Image:
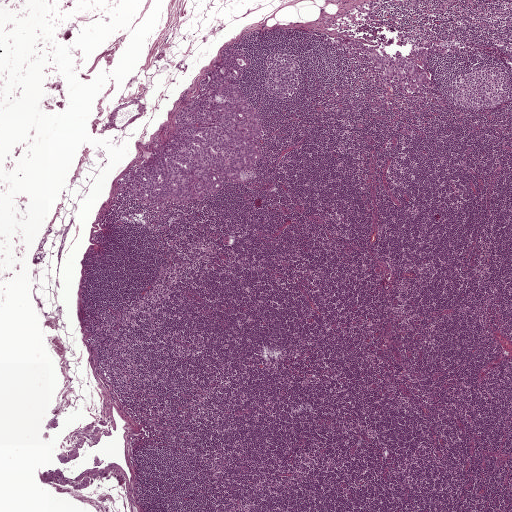
This is a crop of a whole-slide image: an H&E-stained breast-cancer sentinel lymph node section at roughly 2.5× magnification (the crop spans about 2.0 mm).
Question:
Where is the metastatic tumour in this field? Give each region's outline as (x, y) pixel points.
Answer:
Two metastatic tumour regions, each outlined as a closed clockwise path in crop pixels (x, y), largest first: region 1: (222, 49), (249, 50), (254, 59), (240, 77), (246, 97), (260, 115), (264, 139), (260, 161), (249, 183), (226, 187), (204, 203), (177, 206), (165, 213), (151, 212), (129, 198), (118, 198), (117, 180), (151, 158), (170, 138), (175, 115), (193, 103), (200, 78); region 2: (336, 35), (368, 45), (379, 45), (390, 39), (428, 38), (432, 43), (428, 66), (431, 91), (412, 93), (392, 81), (387, 84), (368, 74), (366, 66), (356, 61), (350, 54), (336, 49), (333, 39).
Tumour covers about 5% of the frame.